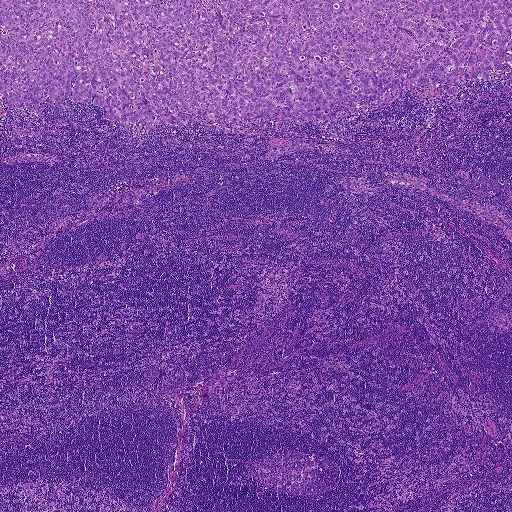
H&E-stained section of a sentinel lymph node (breast cancer), from a whole-slide image, viewed at about 2.5×: the field is about 1.9 mm across.
Tumour region outline (a closed clockwise path, crop pixels): (0, 0), (511, 0), (511, 62), (488, 78), (387, 90), (322, 125), (200, 115), (146, 127), (108, 120), (105, 109), (70, 95), (42, 102), (43, 115), (4, 99).
About 20% of this field is tumour.